Lymph node section stained with H&E, from a whole-slide image of a breast-cancer sentinel node. Magnification about 10×, about 0.46 mm across the frame.
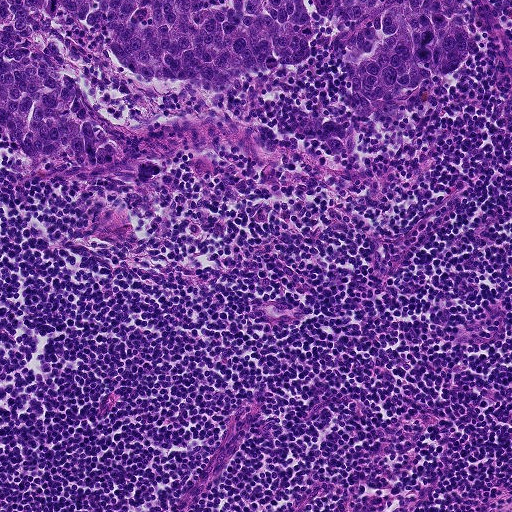
Question: Trace the edge of each tumour region in this crop, as (x, y) pixel points.
Answer: Boundaries of two metastatic tumour regions, simplified and listed clockwise, largest first: region 1: (0, 0), (306, 0), (310, 56), (219, 89), (137, 74), (114, 58), (98, 32), (58, 4), (51, 30), (68, 70), (136, 161), (98, 178), (54, 176), (30, 164), (1, 130); region 2: (310, 0), (463, 0), (467, 3), (468, 44), (457, 69), (426, 95), (401, 105), (360, 109), (349, 71), (357, 60), (348, 50), (335, 46), (336, 32), (329, 18).
About 15% of this field is tumour.